Image:
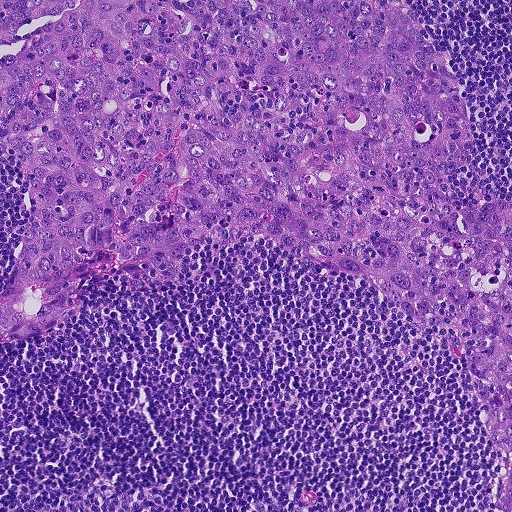
A 0.46-mm field of an H&E-stained sentinel lymph node from a breast-cancer patient (whole-slide image), shown at about 10×.
Question:
Which parts of this field are metastatic tumour? Answer with the outline of each region, in pixels.
Answer:
One metastatic tumour region; its boundary, reduced to 24 corners and listed clockwise: (0, 0), (408, 0), (446, 53), (470, 124), (472, 148), (432, 171), (433, 196), (454, 208), (511, 201), (511, 511), (492, 511), (505, 460), (458, 348), (357, 276), (286, 256), (268, 240), (197, 252), (188, 282), (92, 274), (75, 322), (0, 349), (0, 290), (30, 198), (8, 154).
Tumour covers about 55% of the frame.